Question: 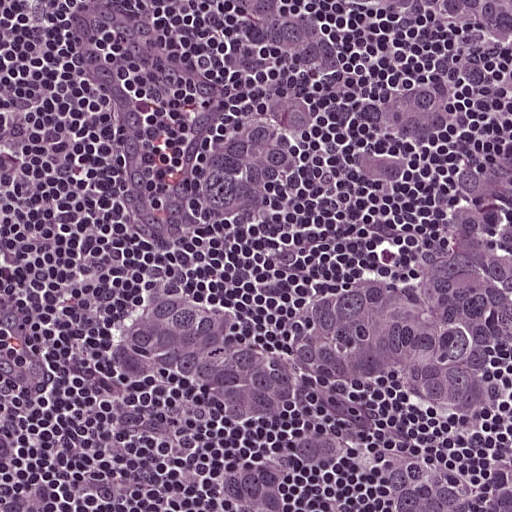
This is a crop of a whole-slide image: an H&E-stained breast-cancer sentinel lymph node section at roughly 20× magnification (the crop spans about 0.25 mm).
Roughly what share of this field is metastatic tumour?

Choices:
 (A) about 10% to 20%
 (B) about 5% or less
 (C) none: no tumour is outlined
 (D) about 25% to 45%
 (E) about 50% or more

Answer: (E) about 50% or more
About 55% of the field is tumour.
Metastatic tumour outline, simplified to 22 points and listed clockwise in crop pixels (x, y): (220, 0), (511, 0), (511, 511), (109, 511), (167, 503), (178, 482), (258, 452), (194, 394), (80, 400), (57, 382), (100, 308), (202, 278), (274, 326), (319, 288), (405, 260), (450, 188), (367, 174), (344, 123), (256, 236), (193, 220), (184, 168), (268, 86).